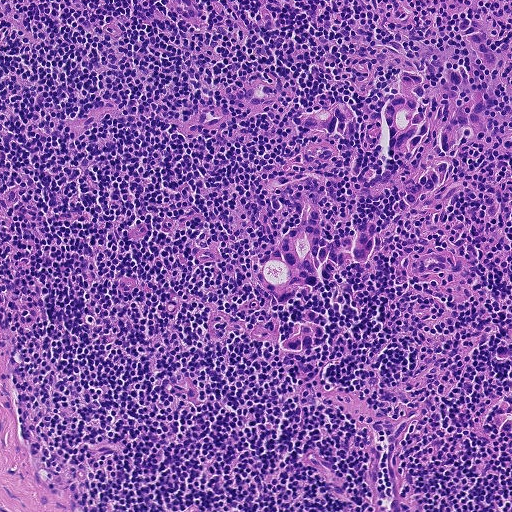
Lymph node section stained with H&E, from a whole-slide image of a breast-cancer sentinel node. Magnification about 10×, about 0.46 mm across the frame.
Five metastatic tumour regions, each outlined as a closed clockwise path in crop pixels (x, y), largest first: region 1: (462, 14), (476, 18), (491, 44), (511, 49), (481, 131), (438, 156), (462, 170), (454, 182), (418, 206), (401, 205), (397, 191), (368, 199), (361, 186), (386, 158), (380, 114), (397, 78), (408, 68), (434, 80), (458, 64), (471, 70), (458, 94), (487, 88), (487, 70), (455, 26); region 2: (310, 206), (321, 216), (321, 237), (336, 238), (349, 233), (360, 224), (378, 220), (368, 262), (340, 270), (317, 286), (303, 289), (294, 300), (280, 304), (270, 295), (258, 289), (252, 275), (254, 261), (264, 252), (279, 252), (282, 238), (295, 231); region 3: (346, 104), (357, 125), (357, 140), (343, 143), (317, 130), (304, 125), (290, 118); region 4: (314, 310), (314, 323), (326, 332), (326, 346), (314, 354), (298, 355), (284, 352), (278, 339), (292, 334), (305, 311); region 5: (511, 399), (511, 432), (498, 431), (486, 424), (488, 414), (498, 404).
The annotated tumour makes up about 10% of the crop.